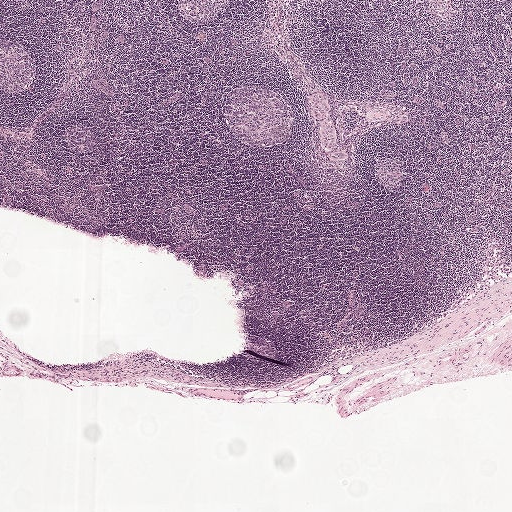
H&E-stained section of a sentinel lymph node (breast cancer), from a whole-slide image, viewed at about 2.5×: the field is about 2.0 mm across.
This field holds annotated metastatic tumour.
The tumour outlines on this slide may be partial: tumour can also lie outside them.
The outlined metastatic tumour's edge, as a closed clockwise path of 18 points: (319, 92), (328, 100), (331, 110), (328, 121), (333, 123), (337, 134), (336, 148), (332, 151), (340, 150), (348, 153), (348, 157), (344, 159), (330, 158), (321, 147), (319, 132), (310, 105), (310, 97), (313, 93).
The annotated tumour makes up under 5% of the crop.